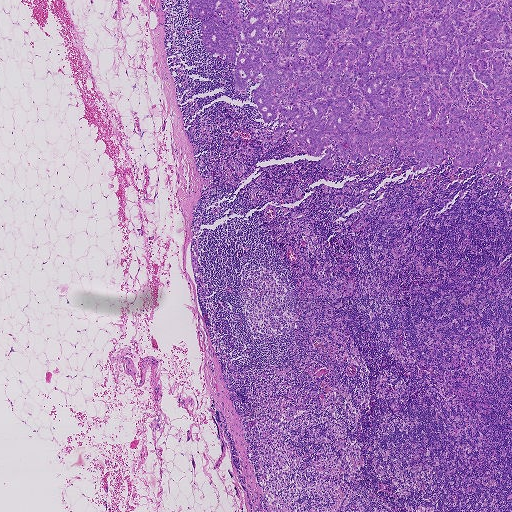
This is a crop of a whole-slide image: an H&E-stained breast-cancer sentinel lymph node section at roughly 2.5× magnification (the crop spans about 1.9 mm).
Metastatic tumour outline, simplified to 24 points and listed clockwise in crop pixels (x, y): (511, 0), (511, 173), (478, 175), (483, 160), (448, 178), (447, 155), (411, 172), (417, 161), (396, 144), (387, 163), (370, 154), (327, 170), (325, 151), (292, 152), (287, 130), (266, 150), (261, 132), (279, 123), (253, 103), (260, 83), (236, 91), (234, 62), (204, 49), (189, 2).
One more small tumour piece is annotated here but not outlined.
About 15% of this field is tumour.